H&E-stained section of a sentinel lymph node (breast cancer), from a whole-slide image, viewed at about 10×: the field is about 0.5 mm across.
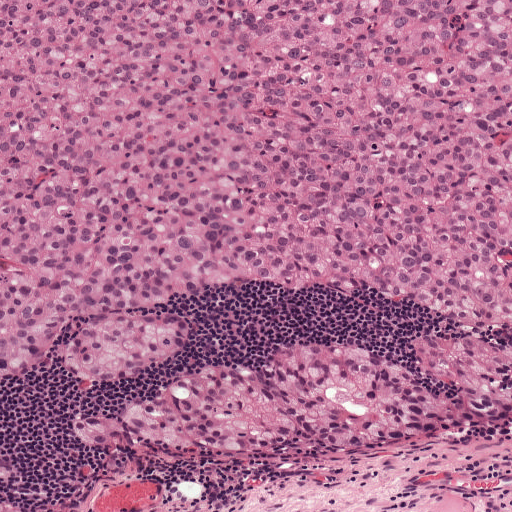
Three metastatic tumour regions, each outlined as a closed clockwise path in crop pixels (x, y), largest first: region 1: (0, 0), (511, 0), (511, 427), (215, 466), (118, 458), (56, 427), (253, 350), (404, 346), (407, 313), (323, 298), (174, 303), (196, 337), (128, 387), (68, 392), (58, 374), (0, 398); region 2: (0, 441), (17, 452), (22, 472), (4, 479), (0, 478); region 3: (0, 498), (1, 498), (28, 505), (29, 511), (0, 511).
The annotated tumour makes up about 80% of the crop.